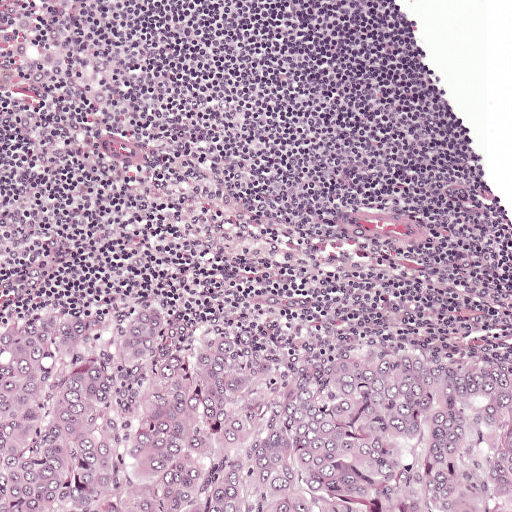
This is a crop of a whole-slide image: an H&E-stained breast-cancer sentinel lymph node section at roughly 10× magnification (the crop spans about 0.5 mm).
One metastatic tumour region; its boundary, reduced to 5 corners and listed clockwise: (194, 303), (511, 336), (511, 511), (0, 511), (0, 310).
About 40% of the image area is annotated as tumour.